Lymph node section stained with H&E, from a whole-slide image of a breast-cancer sentinel node. Magnification about 10×, about 0.5 mm across the frame.
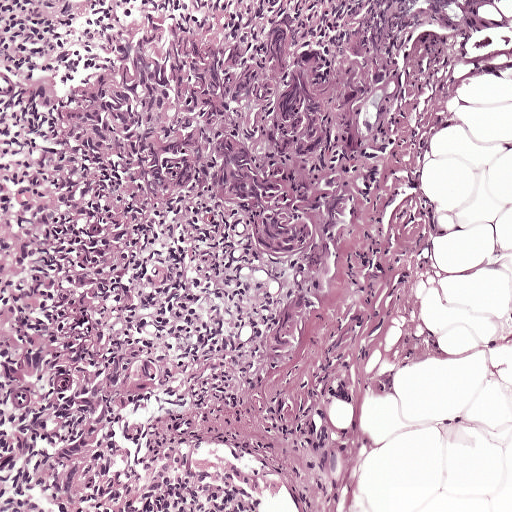
Question: Trace the edge of each tumour region in this crop, as (x, y) pixel points.
Answer: Metastatic tumour outline, simplified to 22 points and listed clockwise in crop pixels (x, y): (290, 0), (399, 60), (400, 120), (308, 336), (274, 354), (291, 267), (194, 192), (137, 228), (115, 313), (162, 376), (138, 406), (139, 484), (76, 511), (48, 503), (78, 388), (70, 371), (25, 387), (0, 365), (0, 169), (50, 148), (9, 92), (186, 2).
The annotated tumour makes up about 40% of the crop.